This is a crop of a whole-slide image: an H&E-stained breast-cancer sentinel lymph node section at roughly 5× magnification (the crop spans about 0.93 mm).
Question: 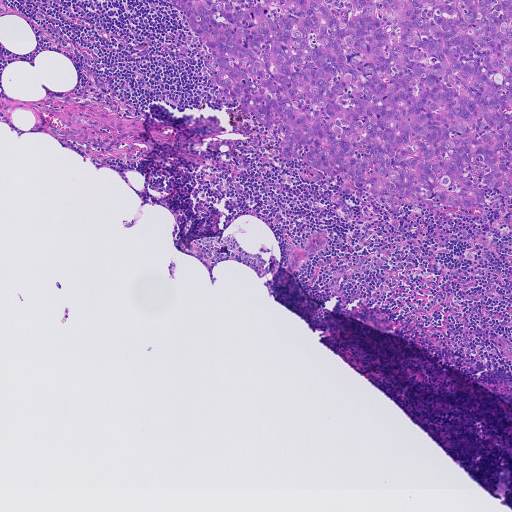
Roughly what share of this field is metastatic tumour?

Choices:
 (A) about 25% to 45%
 (B) about 50% or more
 (C) about 5% or less
 (D) about 10% to 20%
 (E) none: no tumour is outlined

Answer: (D) about 10% to 20%
About 20% of the field is tumour.
The outlined metastatic tumour's edge, as a closed clockwise path of 13 points: (511, 0), (511, 196), (492, 186), (481, 209), (408, 201), (398, 208), (345, 174), (282, 159), (282, 126), (264, 125), (210, 82), (200, 37), (171, 1).